Question: 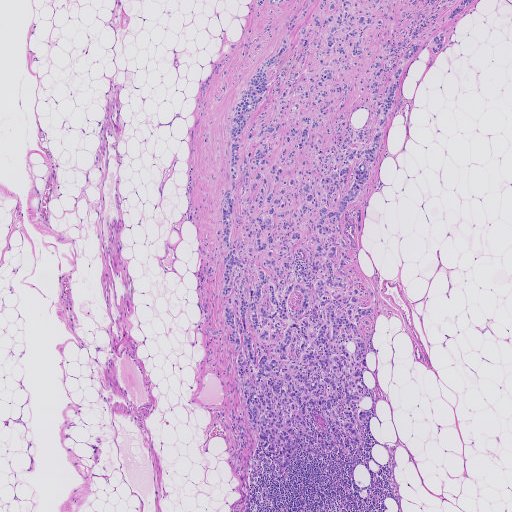
About what magnification does this crop show?

Choices:
 (A) about 2.5×
 (B) about 20×
 (C) about 5×
 (D) about 40×
 (E) about 10×

Answer: (A) about 2.5×
H&E-stained section of a sentinel lymph node (breast cancer), from a whole-slide image, viewed at about 2.5×: the field is about 1.9 mm across.
Tumour region outline (a closed clockwise path, crop pixels): (309, 0), (474, 0), (438, 52), (434, 34), (407, 64), (371, 176), (341, 220), (360, 300), (375, 297), (359, 330), (367, 425), (349, 450), (299, 448), (279, 476), (279, 450), (248, 416), (224, 314), (231, 295), (221, 293), (235, 106), (284, 37), (294, 42).
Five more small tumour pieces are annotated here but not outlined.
About 25% of this field is tumour.